H&E-stained section of a sentinel lymph node (breast cancer), from a whole-slide image, viewed at about 2.5×: the field is about 2.0 mm across.
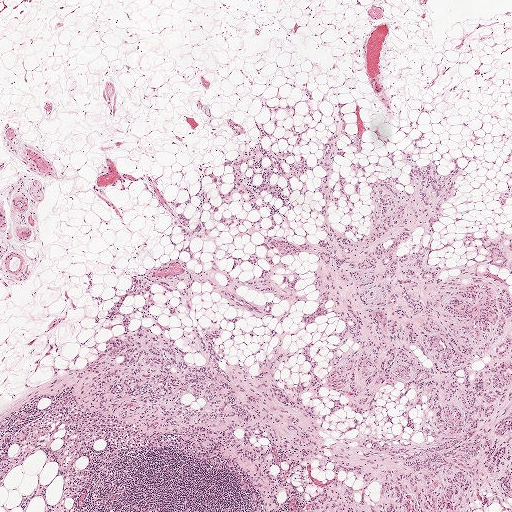
Outlines of seven tumour regions, largest first (closed clockwise paths, crop pixels): region 1: (337, 118), (362, 151), (337, 140), (355, 207), (330, 220), (368, 234), (368, 183), (412, 193), (422, 131), (418, 164), (460, 162), (437, 280), (464, 234), (511, 224), (511, 496), (269, 511), (219, 441), (95, 419), (76, 381), (187, 242), (246, 280), (228, 263), (264, 238), (324, 240); region 2: (254, 121), (263, 124), (266, 152), (292, 150), (285, 163), (306, 156), (313, 169), (302, 176), (308, 186), (302, 196), (297, 177), (291, 178), (290, 193), (277, 174), (270, 176), (294, 204), (282, 229), (274, 214), (271, 231), (272, 220), (265, 217), (260, 234), (248, 237), (243, 233), (260, 218), (258, 211), (241, 203), (240, 192), (222, 204), (207, 176), (210, 172), (223, 175), (220, 192), (230, 192), (235, 179), (222, 162), (256, 144); region 3: (201, 185), (203, 193), (208, 198), (211, 203), (217, 207), (225, 216), (229, 217), (232, 213), (233, 213), (242, 217), (243, 220), (243, 222), (240, 225), (232, 224), (227, 226), (220, 225), (218, 224), (217, 221), (220, 216), (220, 213), (220, 212), (212, 212), (209, 205), (208, 204), (204, 205), (202, 211), (199, 214), (198, 211), (195, 209), (197, 202), (197, 198), (194, 196), (200, 189); region 4: (173, 201), (180, 204), (176, 210), (179, 213), (185, 214), (188, 219), (188, 228), (191, 228), (194, 226), (199, 215), (202, 219), (206, 221), (206, 226), (198, 230), (194, 235), (187, 235), (183, 234), (181, 231), (177, 219), (170, 207), (171, 202); region 5: (502, 192), (508, 193), (508, 198), (505, 201), (507, 204), (502, 207), (500, 207), (499, 202), (496, 200); region 6: (357, 161), (360, 164), (365, 167), (366, 172), (364, 172), (350, 169), (350, 165), (353, 163), (357, 162); region 7: (358, 181), (360, 181), (361, 182), (361, 183), (359, 186), (360, 194), (356, 196), (354, 196), (354, 190), (353, 184).
Tumour covers about 40% of the frame.